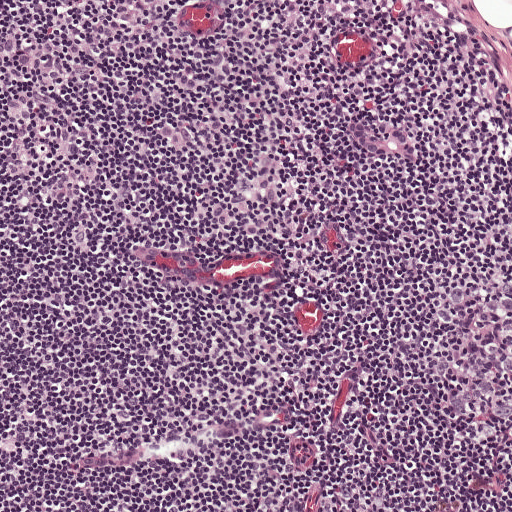
A 0.5-mm field of an H&E-stained sentinel lymph node from a breast-cancer patient (whole-slide image), shown at about 10×.
Question: Show where the tumour is in this image.
Answer: Tumour region outline (a closed clockwise path, crop pixels): (353, 119), (379, 119), (399, 125), (418, 138), (422, 146), (423, 156), (420, 166), (410, 168), (392, 162), (383, 162), (374, 158), (346, 133), (346, 123).
Under 5% of the image area is annotated as tumour.